Image:
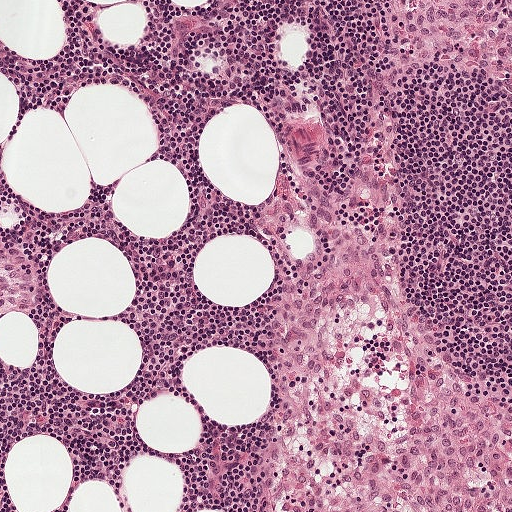
This is a crop of a whole-slide image: an H&E-stained breast-cancer sentinel lymph node section at roughly 10× magnification (the crop spans about 0.5 mm).
Question:
Is any metastatic breast cancer visible in this crop?
Answer:
No: no metastatic tumour is outlined anywhere in this field.